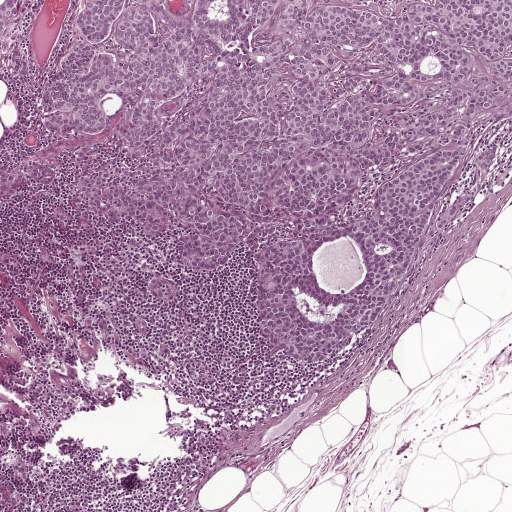
Lymph node section stained with H&E, from a whole-slide image of a breast-cancer sentinel node. Magnification about 5×, about 1 mm across the frame.
Outlines of two tumour regions, largest first (closed clockwise paths, crop pixels): region 1: (80, 0), (511, 0), (511, 108), (403, 148), (339, 210), (369, 212), (389, 178), (434, 153), (496, 141), (491, 169), (463, 164), (434, 204), (479, 199), (431, 223), (326, 364), (262, 338), (254, 259), (328, 235), (317, 278), (343, 294), (365, 275), (352, 239), (323, 233), (244, 243), (226, 272), (183, 272), (177, 229), (150, 241), (71, 196), (90, 162), (123, 181), (131, 169), (114, 133), (128, 94), (104, 94), (109, 123), (42, 128), (34, 85), (86, 44); region 2: (18, 1), (18, 15), (24, 44), (22, 72), (27, 82), (24, 81), (20, 67), (19, 25), (7, 32), (7, 46), (0, 63), (0, 9), (4, 4).
About 40% of this field is tumour.